Question: 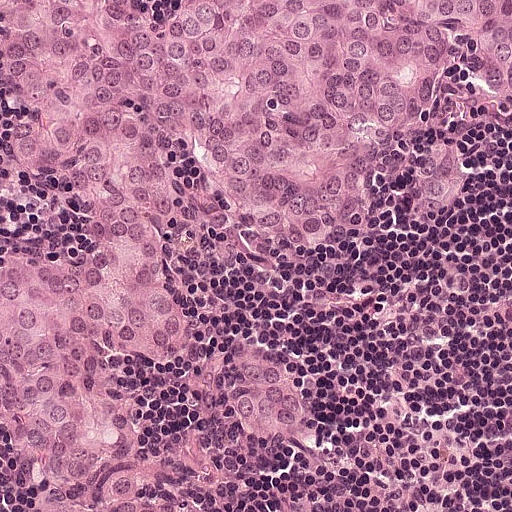
Lymph node section stained with H&E, from a whole-slide image of a breast-cancer sentinel node. Magnification about 20×, about 0.25 mm across the frame.
Estimate the proportion of this field that is metastatic tumour.

Choices:
 (A) none: no tumour is outlined
 (B) about 10% to 20%
 (C) about 5% or less
 (D) about 25% to 45%
 (E) about 50% or more

Answer: (E) about 50% or more
About 65% of the field is tumour.
One metastatic tumour region; its boundary, reduced to 19 corners and listed clockwise: (0, 0), (148, 18), (511, 0), (511, 97), (457, 102), (456, 209), (228, 286), (308, 431), (257, 438), (165, 379), (124, 396), (121, 432), (201, 511), (32, 511), (0, 468), (0, 295), (96, 265), (66, 188), (6, 165).